Question: 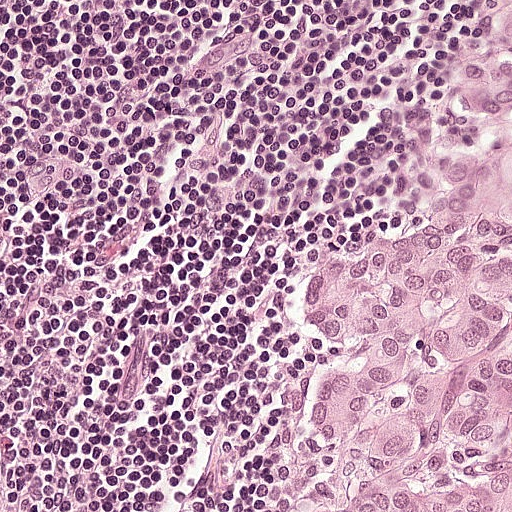
H&E-stained section of a sentinel lymph node (breast cancer), from a whole-slide image, viewed at about 20×: the field is about 0.25 mm across.
Roughly what share of this field is metastatic tumour?

Choices:
 (A) about 25% to 45%
 (B) about 50% or more
 (C) about 10% to 20%
 (D) about 5% or less
 (E) none: no tumour is outlined

Answer: (A) about 25% to 45%
About 25% of the field is tumour.
One metastatic tumour region; its boundary, reduced to 18 corners and listed clockwise: (492, 0), (511, 0), (511, 511), (295, 511), (314, 490), (294, 404), (318, 344), (312, 292), (346, 255), (418, 232), (440, 213), (470, 140), (440, 104), (438, 78), (451, 58), (492, 38), (487, 18), (474, 18).